Image:
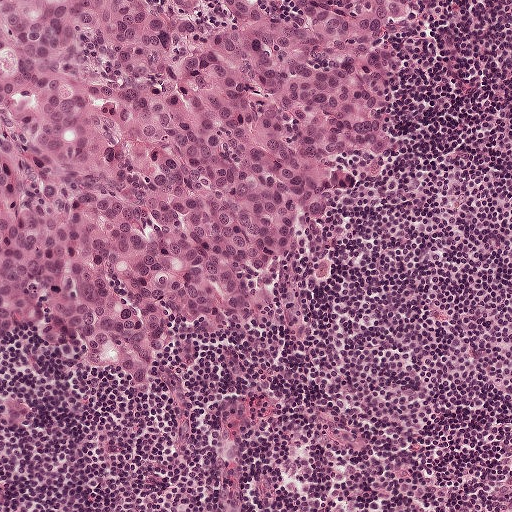
H&E-stained section of a sentinel lymph node (breast cancer), from a whole-slide image, viewed at about 10×: the field is about 0.5 mm across.
Question:
Where is the metastatic tumour in this field? Give each region's outline as (x, y) pixel points.
Answer:
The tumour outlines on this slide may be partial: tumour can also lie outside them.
The outlined metastatic tumour's edge, as a closed clockwise path of 19 points: (0, 0), (420, 0), (390, 100), (389, 150), (362, 164), (354, 190), (327, 195), (325, 215), (302, 222), (287, 260), (302, 332), (263, 322), (210, 338), (210, 320), (172, 325), (149, 393), (52, 356), (32, 327), (1, 347).
The annotated tumour makes up about 45% of the crop.